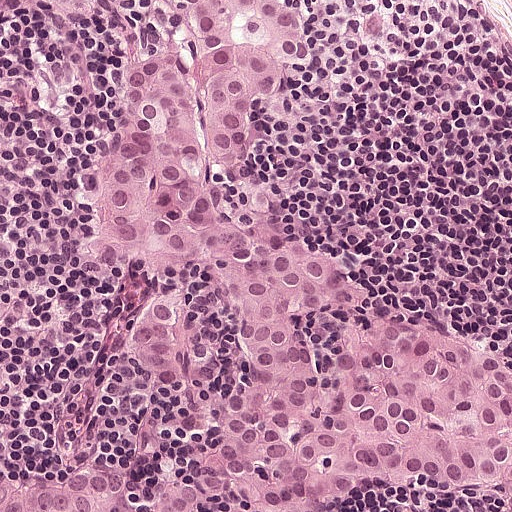
Lymph node section stained with H&E, from a whole-slide image of a breast-cancer sentinel node. Magnification about 20×, about 0.25 mm across the frame.
Outlines of two tumour regions, largest first (closed clockwise paths, crop pixels): region 1: (147, 0), (292, 0), (314, 67), (244, 139), (274, 221), (510, 372), (511, 511), (488, 511), (502, 484), (361, 484), (324, 511), (0, 511), (0, 476), (85, 464), (154, 495), (206, 431), (185, 384), (129, 363), (151, 289), (86, 236), (105, 106), (134, 54), (167, 41); region 2: (93, 0), (88, 11), (80, 13), (57, 13), (32, 1).
The annotated tumour makes up about 45% of the crop.